Question: 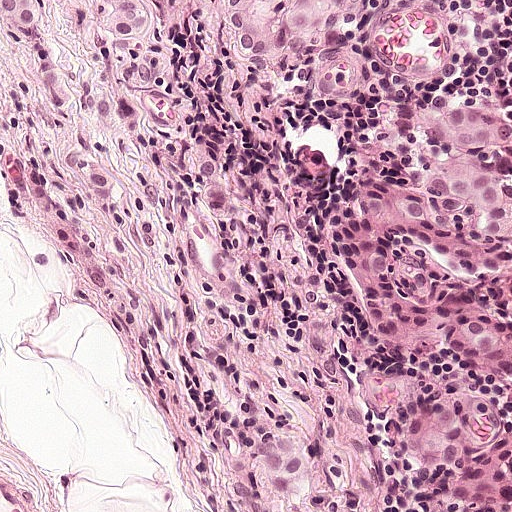
This is a crop of a whole-slide image: an H&E-stained breast-cancer sentinel lymph node section at roughly 20× magnification (the crop spans about 0.25 mm).
Roughly what share of this field is metastatic tumour?

Choices:
 (A) about 10% to 20%
 (B) about 5% or less
 (C) about 25% to 45%
 (D) none: no tumour is outlined
 (E) about 50% or more

Answer: (E) about 50% or more
About 75% of the field is tumour.
One metastatic tumour region; its boundary, reduced to 21 corners and listed clockwise: (0, 0), (370, 0), (391, 72), (440, 101), (511, 118), (511, 393), (476, 382), (442, 351), (425, 354), (430, 382), (444, 378), (478, 405), (506, 410), (488, 463), (456, 484), (473, 511), (207, 511), (186, 363), (121, 262), (22, 170), (1, 136).